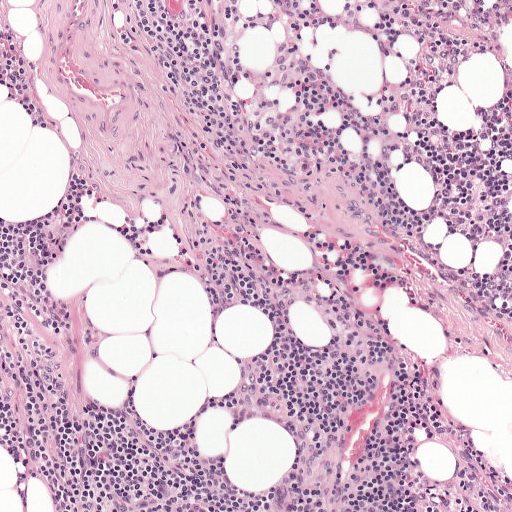
A 0.5-mm field of an H&E-stained sentinel lymph node from a breast-cancer patient (whole-slide image), shown at about 10×.